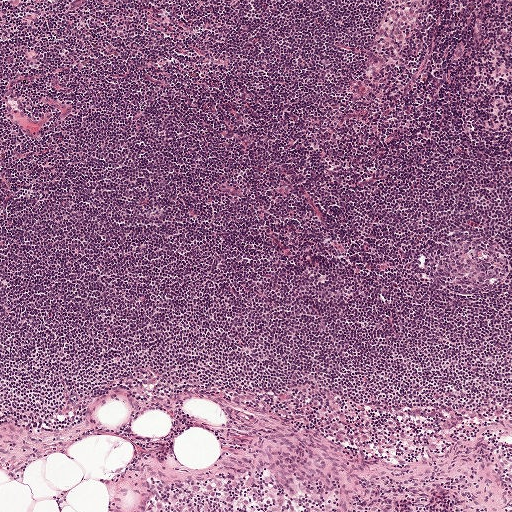
This is a crop of a whole-slide image: an H&E-stained breast-cancer sentinel lymph node section at roughly 5× magnification (the crop spans about 1 mm).
Question: Is any metastatic breast cancer visible in this crop?
Answer: No. No metastatic tumour is outlined in this field.